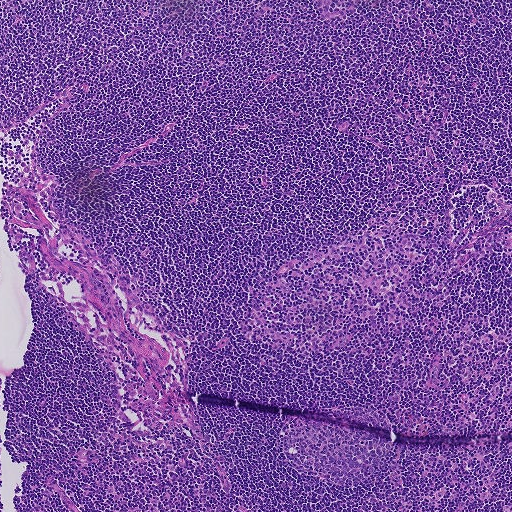
This is a crop of a whole-slide image: an H&E-stained breast-cancer sentinel lymph node section at roughly 5× magnification (the crop spans about 0.93 mm).